Question: 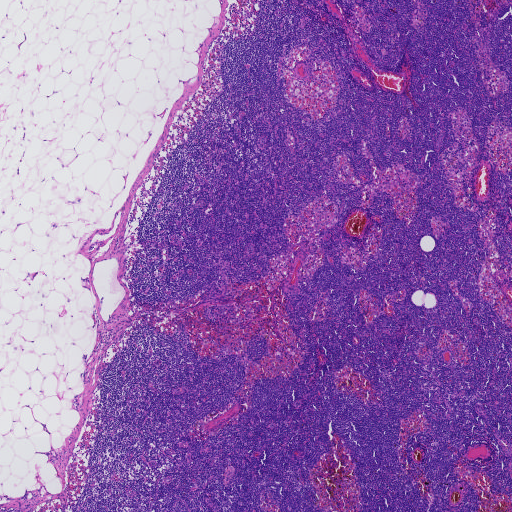
At roughly what magnification is this field shown?

Choices:
 (A) about 10×
 (B) about 20×
 (C) about 40×
 (D) about 2.5×
 (E) about 5×

Answer: (D) about 2.5×
Lymph node section stained with H&E, from a whole-slide image of a breast-cancer sentinel node. Magnification about 2.5×, about 1.9 mm across the frame.